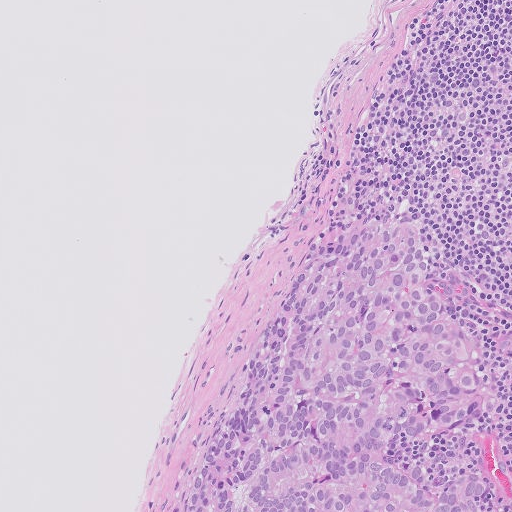
Lymph node section stained with H&E, from a whole-slide image of a breast-cancer sentinel node. Magnification about 10×, about 0.51 mm across the frame.
The outlined metastatic tumour's edge, as a closed clockwise path of 10 points: (382, 212), (475, 274), (487, 328), (486, 416), (414, 453), (494, 476), (499, 511), (182, 511), (267, 310), (320, 222).
About 25% of this field is tumour.